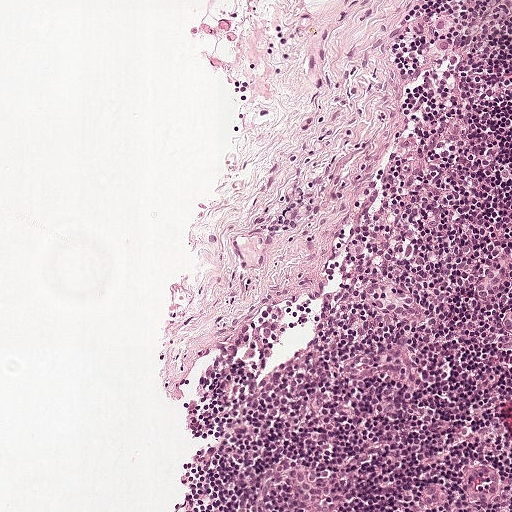
Lymph node section stained with H&E, from a whole-slide image of a breast-cancer sentinel node. Magnification about 10×, about 0.5 mm across the frame.